H&E-stained section of a sentinel lymph node (breast cancer), from a whole-slide image, viewed at about 20×: the field is about 0.23 mm across.
Question: 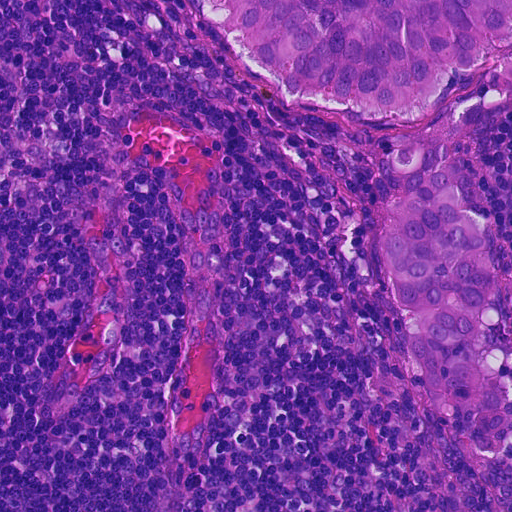
Roughly what share of this field is metastatic tumour?

Choices:
 (A) about 5% or less
 (B) about 25% to 45%
 (C) about 10% to 20%
 (D) about 50% or more
 (E) none: no tumour is outlined

Answer: (C) about 10% to 20%
About 20% of the field is tumour.
Two metastatic tumour regions, each outlined as a closed clockwise path in crop pixels (x, y), largest first: region 1: (193, 0), (511, 0), (511, 30), (480, 54), (472, 72), (454, 68), (438, 108), (420, 120), (314, 110), (294, 102), (241, 65), (220, 28), (202, 18); region 2: (440, 166), (460, 183), (486, 226), (497, 276), (468, 348), (480, 369), (504, 379), (506, 404), (500, 412), (475, 414), (430, 394), (391, 302), (392, 284), (380, 263), (378, 238), (385, 213), (413, 172).